Question: 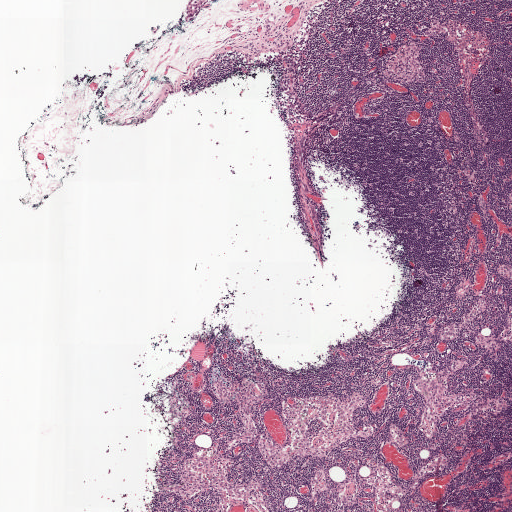
Lymph node section stained with H&E, from a whole-slide image of a breast-cancer sentinel node. Magnification about 2.5×, about 2.0 mm across the frame.
What fraction of the image area is metastatic tumour?

Choices:
 (A) about 50% or more
 (B) none: no tumour is outlined
 (C) about 5% or less
 (D) about 10% to 20%
 (E) about 25% to 45%

Answer: (C) about 5% or less
Outlines of three tumour regions, largest first (closed clockwise paths, crop pixels): region 1: (188, 0), (221, 0), (206, 9), (196, 19), (170, 29); region 2: (108, 84), (106, 93), (98, 103), (94, 103), (95, 92), (99, 87); region 3: (78, 73), (81, 76), (88, 73), (88, 77), (78, 86), (72, 79).
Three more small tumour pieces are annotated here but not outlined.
Under 5% of the field is tumour.